This is a crop of a whole-slide image: an H&E-stained breast-cancer sentinel lymph node section at roughly 5× magnification (the crop spans about 1 mm).
Image:
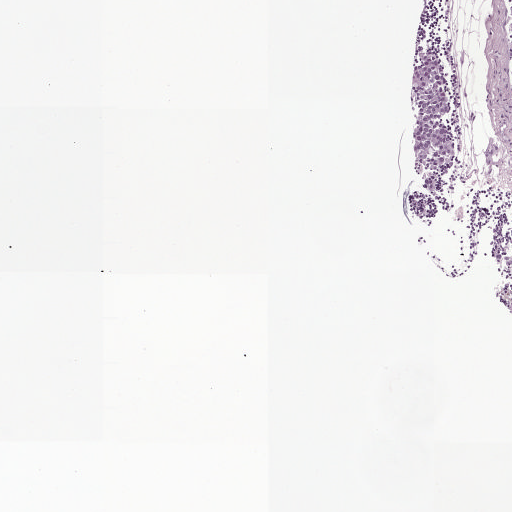
Question:
Which parts of this field are metastatic tumour? Answer with the outline of each region, in pixels.
Answer:
One metastatic tumour region; its boundary, reduced to 19 corners and listed clockwise: (427, 48), (438, 53), (444, 66), (446, 89), (451, 98), (450, 109), (441, 115), (452, 146), (452, 157), (438, 175), (437, 186), (429, 193), (414, 161), (410, 137), (415, 114), (410, 81), (410, 70), (420, 64), (418, 54).
Under 5% of this field is tumour.